H&E-stained section of a sentinel lymph node (breast cancer), from a whole-slide image, viewed at about 10×: the field is about 0.46 mm across.
Image:
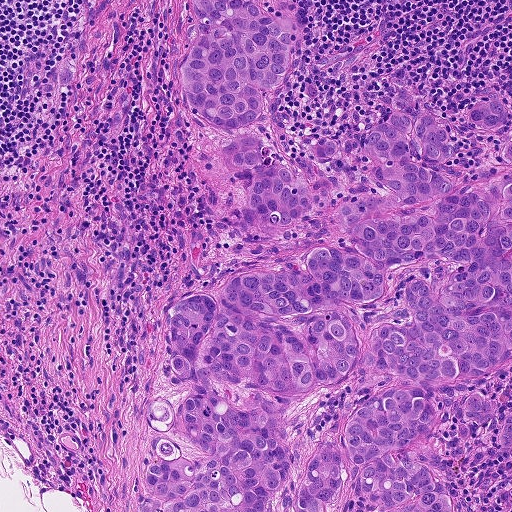
Question:
Does this lymph node field contain metastatic tumour?
Answer:
Yes.
Boundaries of two metastatic tumour regions, simplified and listed clockwise, largest first: region 1: (193, 0), (296, 21), (259, 131), (278, 151), (312, 161), (402, 86), (446, 119), (464, 182), (511, 171), (511, 368), (497, 424), (432, 428), (454, 511), (349, 511), (345, 478), (328, 511), (294, 511), (356, 380), (292, 404), (301, 460), (271, 511), (139, 511), (142, 401), (192, 395), (160, 371), (173, 304), (355, 251), (328, 210), (230, 224), (245, 180), (180, 70); region 2: (511, 414), (511, 454), (501, 444), (504, 422).
About 45% of this field is tumour.